Question: 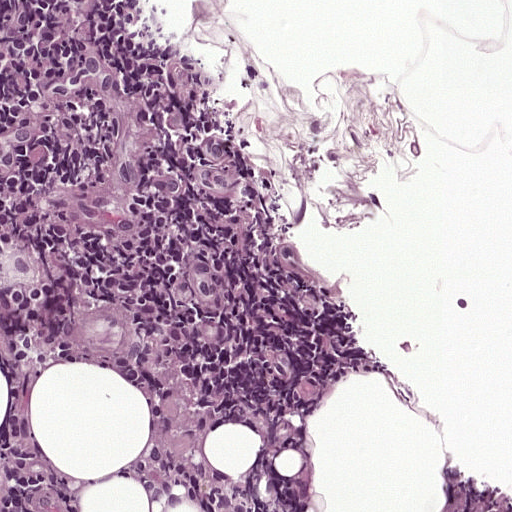
About what magnification does this crop show?

Choices:
 (A) about 2.5×
 (B) about 10×
 (C) about 40×
 (D) about 5×
 (E) about 20×

Answer: (E) about 20×
A 0.25-mm field of an H&E-stained sentinel lymph node from a breast-cancer patient (whole-slide image), shown at about 20×.